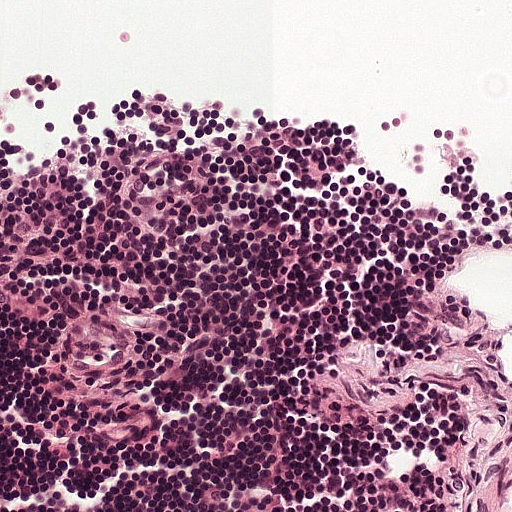
This is a crop of a whole-slide image: an H&E-stained breast-cancer sentinel lymph node section at roughly 20× magnification (the crop spans about 0.25 mm).
Question: Does this lymph node field contain metastatic tumour?
Answer: No, this field holds no outlined metastasis.